Image:
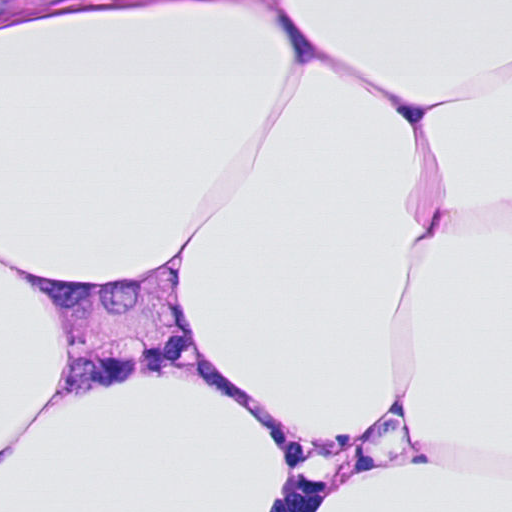
H&E-stained section of a sentinel lymph node (breast cancer), from a whole-slide image, viewed at about 40×: the field is about 0.12 mm across.
Question:
Which parts of this field are metastatic tumour? Answer with the outline of each region, in pixels.
Answer:
Two metastatic tumour regions, each outlined as a closed clockwise path in crop pixels (x, y), largest first: region 1: (200, 228), (196, 288), (212, 373), (158, 393), (44, 396), (56, 339), (20, 290), (32, 263), (95, 273), (153, 259); region 2: (0, 0), (187, 0), (176, 3), (133, 4), (0, 26).
About 10% of this field is tumour.

Image:
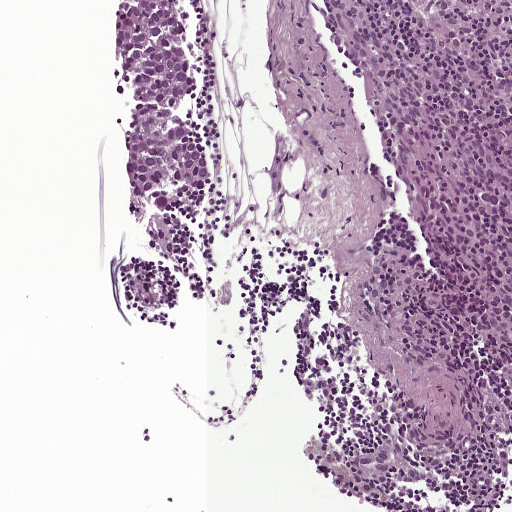
This is a crop of a whole-slide image: an H&E-stained breast-cancer sentinel lymph node section at roughly 10× magnification (the crop spans about 0.5 mm).
Question:
Which parts of this field are metastatic tumour? Answer with the outline of each region, in pixels.
Answer:
Metastatic tumour outline, simplified to 19 points and listed clockwise in crop pixels (x, y): (113, 0), (185, 0), (189, 15), (186, 40), (198, 88), (183, 108), (183, 118), (201, 136), (210, 158), (210, 186), (174, 220), (178, 256), (164, 259), (148, 251), (149, 208), (120, 181), (117, 135), (125, 108), (118, 97).
The annotated tumour makes up about 5% of the crop.

Image:
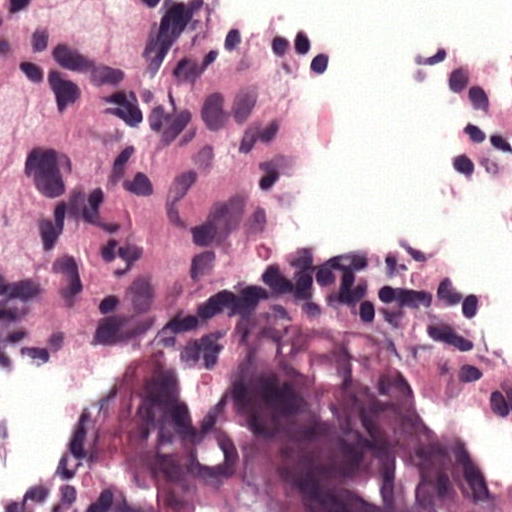
Lymph node section stained with H&E, from a whole-slide image of a breast-cancer sentinel node. Magnification about 40×, about 0.12 mm across the frame.
Question:
Which parts of this field are metastatic tumour? Answer with the outline of each region, in pixels.
Answer:
The outlined metastatic tumour's edge, as a closed clockwise path of 7 points: (0, 0), (281, 0), (324, 90), (327, 234), (205, 305), (71, 349), (0, 313).
About 35% of the image area is annotated as tumour.

Image:
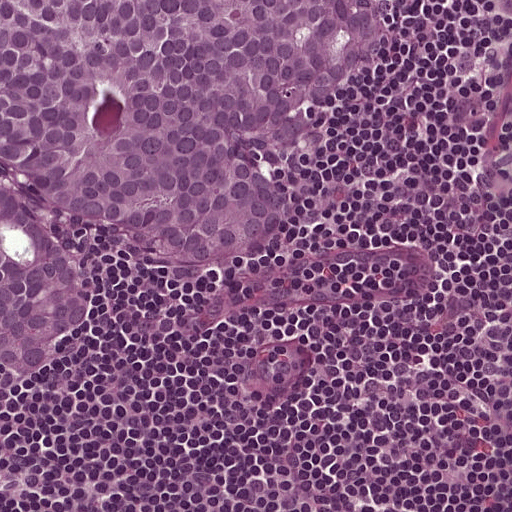
A 0.25-mm field of an H&E-stained sentinel lymph node from a breast-cancer patient (whole-slide image), shown at about 20×.
Question:
Which parts of this field are metastatic tumour? Answer with the outline of each region, in pixels.
Answer:
The outlined metastatic tumour's edge, as a closed clockwise path of 13 points: (0, 0), (395, 0), (388, 46), (333, 102), (312, 220), (284, 250), (210, 281), (168, 274), (52, 215), (100, 283), (100, 312), (43, 382), (5, 394).
About 35% of this field is tumour.